Question: 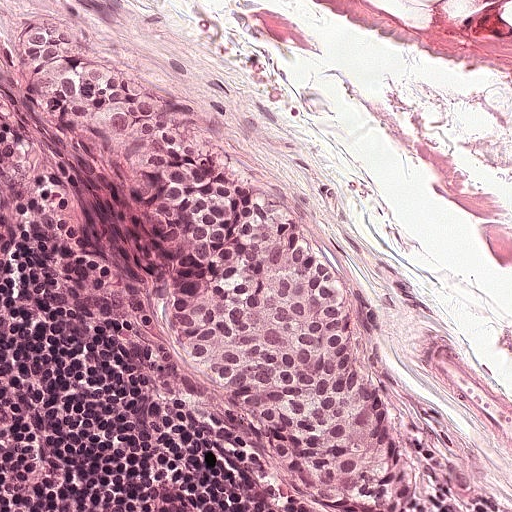
This is a crop of a whole-slide image: an H&E-stained breast-cancer sentinel lymph node section at roughly 20× magnification (the crop spans about 0.25 mm).
Estimate the proportion of this field that is metastatic tumour.

Choices:
 (A) about 10% to 20%
 (B) about 50% or more
 (C) about 5% or less
 (D) about 25% to 45%
 (E) none: no tumour is outlined

Answer: (D) about 25% to 45%
About 25% of the field is tumour.
One metastatic tumour region; its boundary, reduced to 14 corners and listed clockwise: (45, 30), (86, 46), (159, 98), (340, 274), (379, 390), (402, 423), (413, 511), (301, 511), (234, 406), (193, 378), (140, 198), (102, 158), (66, 140), (20, 44).